Question: 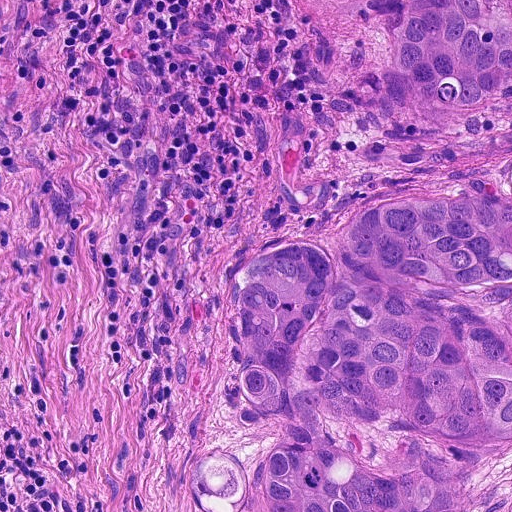
Lymph node section stained with H&E, from a whole-slide image of a breast-cancer sentinel node. Magnification about 20×, about 0.23 mm across the frame.
About how much of this crop is taken up by metastatic carcinoma?

Choices:
 (A) about 50% or more
 (B) about 5% or less
 (C) none: no tumour is outlined
 (D) about 25% to 45%
 (E) about 10% to 20%

Answer: (D) about 25% to 45%
About 35% of the field is tumour.
Two metastatic tumour regions, each outlined as a closed clockwise path in crop pixels (x, y), largest first: region 1: (508, 155), (511, 442), (483, 461), (466, 511), (191, 511), (182, 456), (226, 441), (252, 464), (284, 444), (270, 420), (250, 432), (220, 396), (228, 304), (246, 262), (286, 240), (332, 238), (386, 194), (506, 194); region 2: (369, 0), (511, 0), (511, 92), (474, 120), (424, 124), (374, 103), (360, 103), (380, 60), (389, 14).